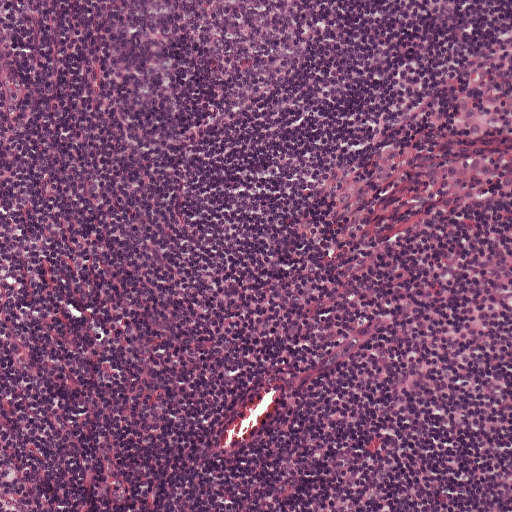
Lymph node section stained with H&E, from a whole-slide image of a breast-cancer sentinel node. Magnification about 10×, about 0.5 mm across the frame.